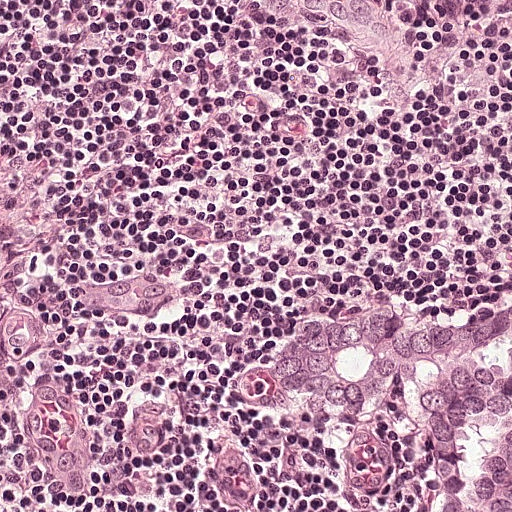
A 0.25-mm field of an H&E-stained sentinel lymph node from a breast-cancer patient (whole-slide image), shown at about 20×.
Metastatic tumour outline, simplified to 10 points and listed clockwise in crop pixels (x, y): (511, 298), (511, 511), (414, 511), (410, 451), (291, 405), (267, 376), (265, 357), (284, 324), (317, 308), (450, 314).
About 15% of this field is tumour.